A 0.12-mm field of an H&E-stained sentinel lymph node from a breast-cancer patient (whole-slide image), shown at about 40×.
Image:
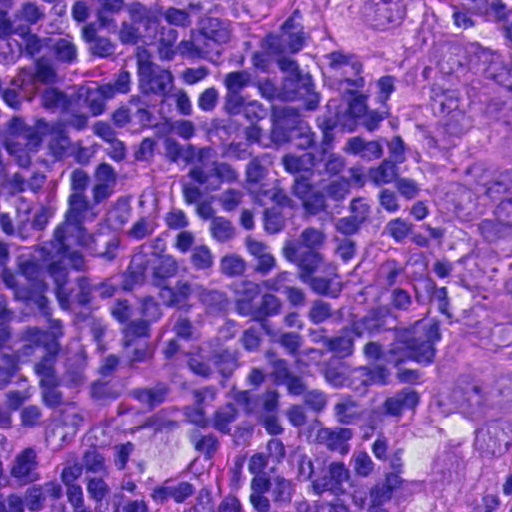
Question:
Which parts of this field are metastatic tumour?
Answer:
One metastatic tumour region; its boundary, reduced to 14 corners and listed clockwise: (119, 0), (413, 0), (511, 77), (511, 456), (493, 511), (394, 511), (444, 358), (483, 293), (401, 129), (385, 72), (351, 51), (313, 1), (245, 21), (181, 20).
The annotated tumour makes up about 20% of the crop.